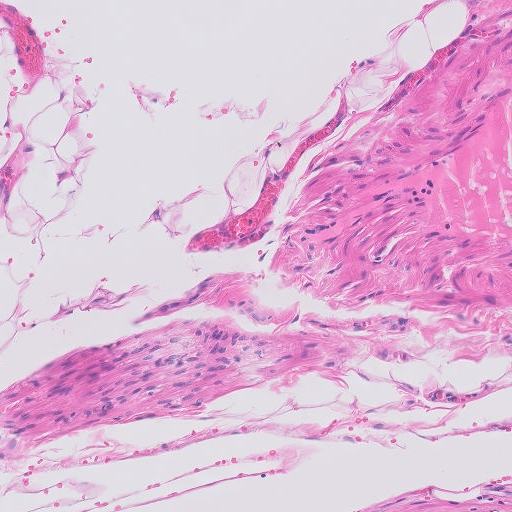
This is a crop of a whole-slide image: an H&E-stained breast-cancer sentinel lymph node section at roughly 10× magnification (the crop spans about 0.51 mm).